Image:
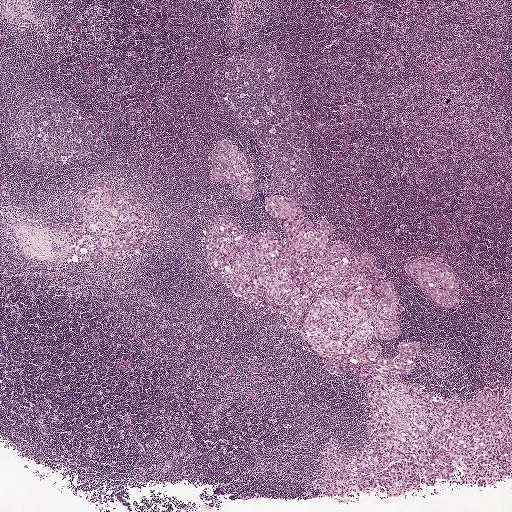
Lymph node section stained with H&E, from a whole-slide image of a breast-cancer sentinel node. Magnification about 2.5×, about 2.0 mm across the frame.
Question:
Does this lymph node field contain metastatic tumour?
Answer:
Yes.
Boundaries of four metastatic tumour regions, simplified and listed clockwise, largest first: region 1: (263, 201), (318, 203), (308, 219), (319, 228), (328, 220), (333, 241), (375, 256), (402, 300), (400, 338), (377, 340), (389, 360), (405, 343), (420, 344), (418, 372), (400, 382), (441, 402), (511, 390), (511, 478), (494, 486), (441, 481), (395, 498), (380, 490), (321, 495), (322, 447), (360, 453), (369, 393), (328, 376), (286, 320), (214, 282), (204, 243), (216, 219), (247, 240), (269, 230), (286, 242), (285, 223); region 2: (97, 182), (105, 182), (127, 198), (137, 200), (134, 208), (147, 225), (147, 235), (135, 257), (119, 263), (95, 263), (89, 257), (88, 250), (78, 244), (80, 239), (47, 228), (42, 224), (45, 219), (52, 217), (68, 226), (73, 222), (74, 203), (83, 188); region 3: (430, 258), (448, 264), (461, 285), (459, 290), (456, 291), (461, 300), (461, 306), (451, 310), (444, 310), (428, 301), (414, 280), (405, 273), (405, 263), (413, 260); region 4: (231, 141), (238, 148), (243, 166), (254, 174), (257, 195), (253, 202), (242, 201), (235, 196), (235, 191), (241, 186), (238, 180), (233, 184), (226, 183), (223, 185), (215, 184), (211, 181), (210, 170), (216, 166), (212, 159), (212, 153), (219, 143).
The annotated tumour makes up about 20% of the crop.